This is a crop of a whole-slide image: an H&E-stained breast-cancer sentinel lymph node section at roughly 5× magnification (the crop spans about 1 mm).
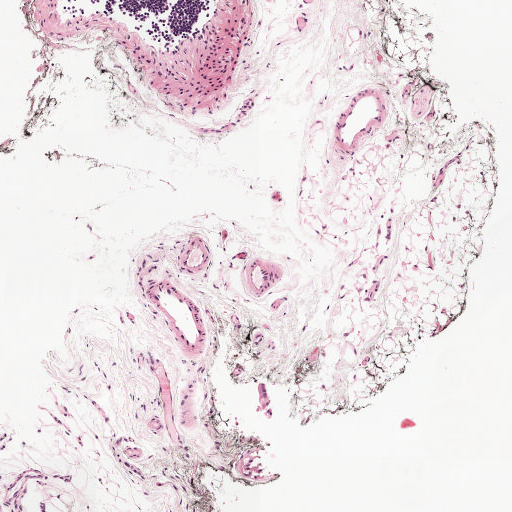
Metastatic tumour outline, simplified to 10 points and listed clockwise in crop pixels (x, y): (268, 381), (268, 390), (274, 410), (274, 419), (266, 420), (262, 414), (255, 414), (258, 402), (255, 386), (258, 383).
The annotated tumour makes up under 5% of the crop.